Image:
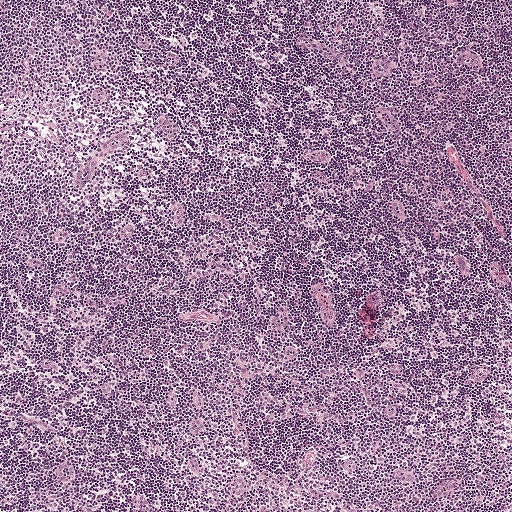
A 1-mm field of an H&E-stained sentinel lymph node from a breast-cancer patient (whole-slide image), shown at about 5×.
Question:
Is any metastatic breast cancer visible in this crop?
Answer:
No. No metastatic tumour is outlined in this field.